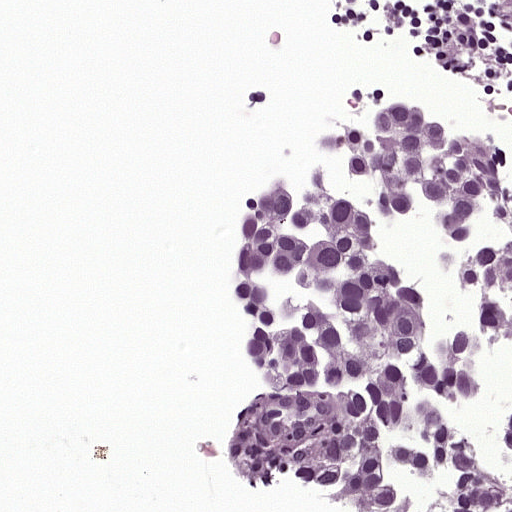
A 0.25-mm field of an H&E-stained sentinel lymph node from a breast-cancer patient (whole-slide image), shown at about 20×.
Tumour region outline (a closed clockwise path, crop pixels): (401, 95), (474, 112), (511, 176), (511, 483), (496, 511), (334, 511), (233, 482), (226, 426), (254, 384), (238, 354), (230, 248), (298, 149), (346, 116).
Tumour covers about 40% of the frame.